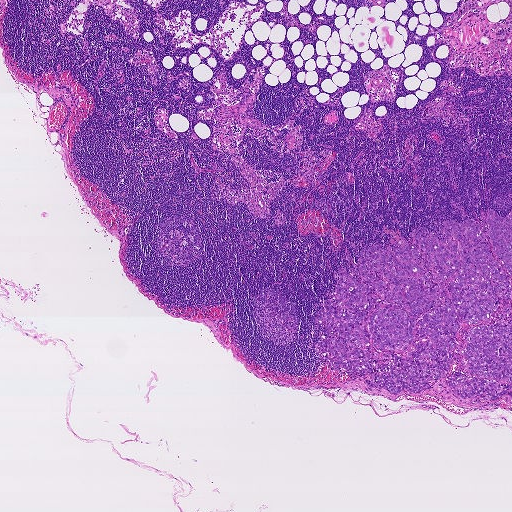
Lymph node section stained with H&E, from a whole-slide image of a breast-cancer sentinel node. Magnification about 2.5×, about 1.9 mm across the frame.
The outlined metastatic tumour's edge, as a closed clockwise path of 23 points: (511, 207), (511, 383), (496, 380), (511, 401), (460, 398), (444, 381), (466, 374), (465, 335), (485, 322), (458, 323), (455, 363), (420, 392), (329, 368), (316, 312), (341, 267), (361, 279), (362, 249), (421, 227), (440, 240), (452, 219), (482, 224), (493, 253), (488, 212).
Tumour covers about 10% of the frame.